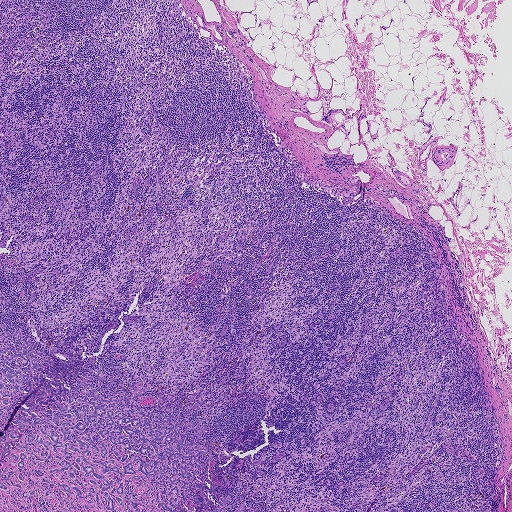
A 1.9-mm field of an H&E-stained sentinel lymph node from a breast-cancer patient (whole-slide image), shown at about 2.5×.
Question: Is there metastatic carcinoma in this field?
Answer: Yes.
Four metastatic tumour regions, each outlined as a closed clockwise path in crop pixels (x, y), largest first: region 1: (2, 324), (37, 351), (58, 350), (36, 393), (63, 383), (59, 402), (77, 383), (73, 374), (87, 372), (100, 380), (77, 378), (104, 398), (130, 399), (149, 385), (141, 396), (175, 397), (154, 406), (175, 422), (204, 420), (197, 441), (185, 433), (214, 460), (196, 510), (0, 511); region 2: (216, 489), (218, 489), (222, 495), (225, 496), (229, 495), (230, 499), (227, 502), (226, 504), (227, 511), (214, 511), (216, 507), (219, 505), (217, 503), (217, 500), (221, 501), (223, 500), (222, 498), (216, 491); region 3: (242, 502), (244, 502), (247, 507), (249, 508), (256, 506), (262, 510), (264, 511), (247, 511), (246, 511), (244, 510), (242, 511), (236, 511), (237, 507); region 4: (191, 394), (194, 394), (194, 396), (194, 399), (191, 403), (191, 404), (196, 404), (198, 405), (198, 407), (197, 409), (194, 408), (192, 411), (187, 414), (182, 414), (183, 411), (184, 409), (186, 407), (190, 405), (190, 403), (188, 402), (187, 399), (189, 395).
Tumour covers about 10% of the frame.